This is a crop of a whole-slide image: an H&E-stained breast-cancer sentinel lymph node section at roughly 10× magnification (the crop spans about 0.5 mm).
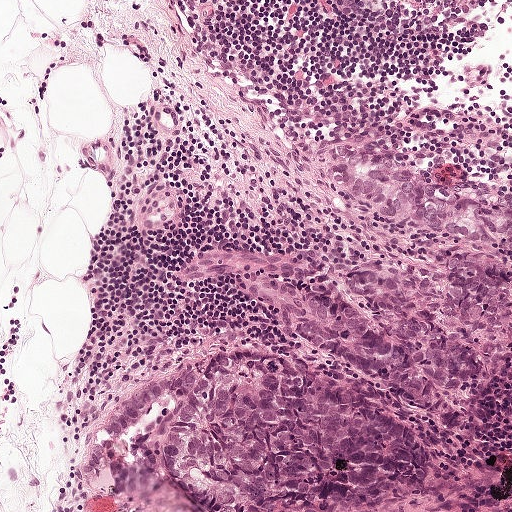
Question: Which parts of this field are metastatic tumour? Answer with the outline of each region, in pixels.
Answer: Three metastatic tumour regions, each outlined as a closed clockwise path in crop pixels (x, y), largest first: region 1: (242, 346), (295, 364), (420, 437), (426, 479), (356, 511), (118, 511), (90, 443), (140, 382), (200, 353); region 2: (300, 240), (336, 266), (410, 266), (440, 290), (443, 261), (482, 262), (502, 272), (511, 298), (511, 343), (498, 380), (458, 403), (466, 418), (459, 430), (438, 430), (370, 380), (286, 338), (235, 290), (178, 278), (182, 255), (206, 246); region 3: (345, 143), (384, 160), (409, 164), (511, 211), (511, 259), (500, 253), (454, 247), (398, 224), (332, 178), (332, 155).
About 30% of this field is tumour.